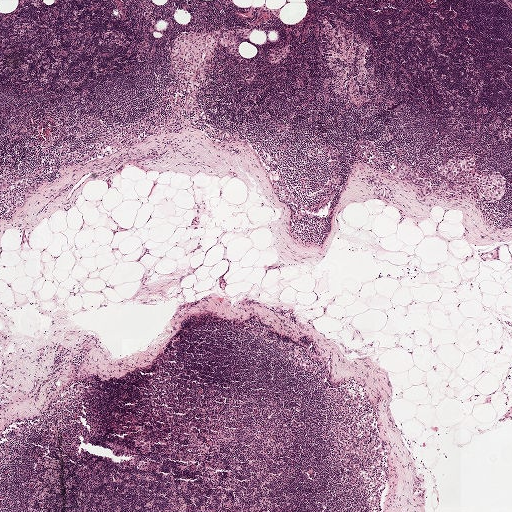
Lymph node section stained with H&E, from a whole-slide image of a breast-cancer sentinel node. Magnification about 2.5×, about 2.0 mm across the frame.
Boundaries of two metastatic tumour regions, simplified and listed clockwise, largest first: region 1: (454, 155), (465, 155), (477, 159), (480, 172), (496, 171), (505, 176), (505, 190), (498, 202), (491, 203), (485, 201), (480, 203), (475, 203), (467, 187), (452, 200), (447, 201), (443, 198), (440, 191), (439, 168); region 2: (405, 162), (420, 171), (433, 171), (433, 176), (429, 178), (433, 185), (433, 193), (422, 194), (414, 185), (391, 174), (389, 172), (391, 167).
Tumour covers under 5% of the frame.